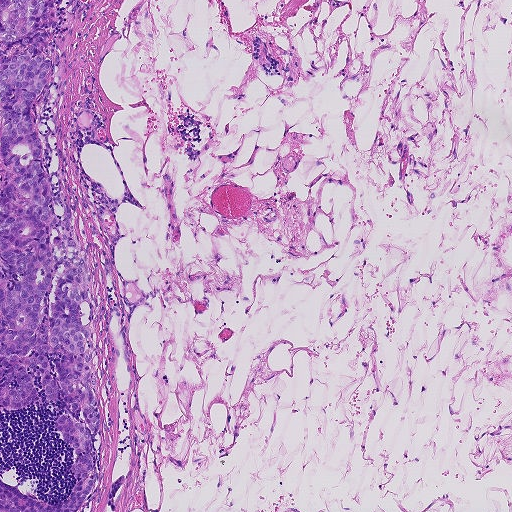
A 0.93-mm field of an H&E-stained sentinel lymph node from a breast-cancer patient (whole-slide image), shown at about 5×.
Metastatic tumour outline, simplified to 24 points and listed clockwise in crop pixels (x, y): (0, 0), (53, 0), (39, 53), (52, 65), (29, 107), (48, 182), (68, 204), (85, 259), (99, 420), (87, 447), (94, 484), (75, 511), (0, 511), (0, 476), (52, 503), (78, 478), (74, 449), (54, 429), (63, 404), (45, 396), (41, 377), (30, 375), (39, 397), (4, 412).
About 10% of the image area is annotated as tumour.